Question: 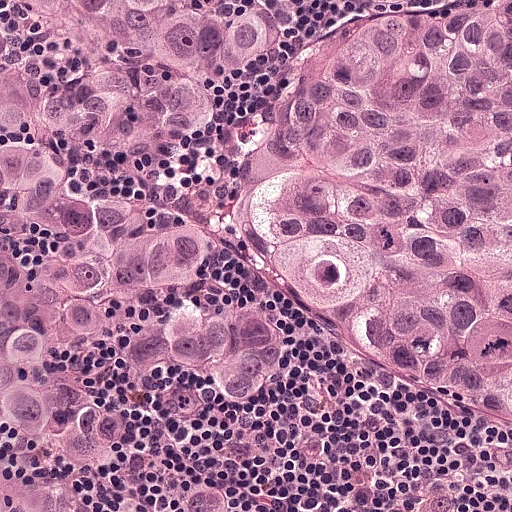
This is a crop of a whole-slide image: an H&E-stained breast-cancer sentinel lymph node section at roughly 20× magnification (the crop spans about 0.25 mm).
About how much of this crop is taken up by metastatic carcinoma?

Choices:
 (A) about 50% or more
 (B) none: no tumour is outlined
 (C) about 25% to 45%
 (D) about 5% or less
 (E) about 10% to 20%

Answer: (A) about 50% or more
About 95% of the field is tumour.
One metastatic tumour region; its boundary, reduced to 7 corners and listed clockwise: (0, 0), (511, 0), (511, 453), (423, 425), (318, 414), (266, 508), (0, 511).